This is a crop of a whole-slide image: an H&E-stained breast-cancer sentinel lymph node section at roughly 40× magnification (the crop spans about 0.13 mm).
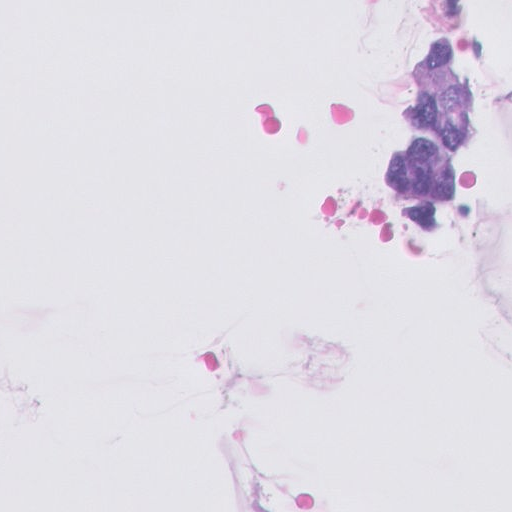
The outlined metastatic tumour's edge, as a closed clockwise path of 5 points: (407, 0), (511, 0), (511, 62), (474, 259), (343, 231).
About 10% of the image area is annotated as tumour.